Question: 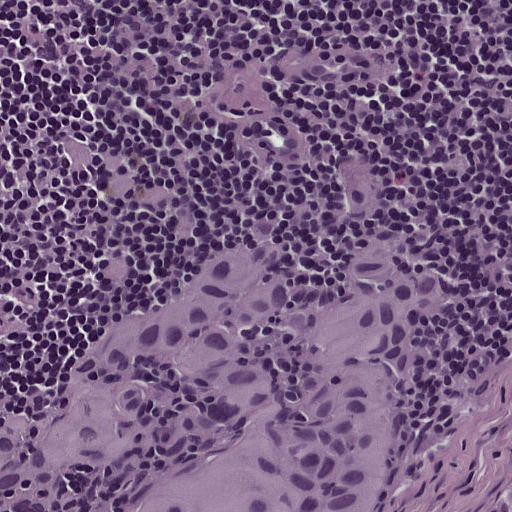
Lymph node section stained with H&E, from a whole-slide image of a breast-cancer sentinel node. Magnification about 20×, about 0.25 mm across the frame.
Roughly what share of this field is metastatic tumour?

Choices:
 (A) about 25% to 45%
 (B) about 10% to 20%
 (C) about 5% or less
 (D) about 50% or more
 (E) none: no tumour is outlined

Answer: (A) about 25% to 45%
About 40% of the field is tumour.
Boundaries of two metastatic tumour regions, simplified and listed clockwise, largest first: region 1: (358, 149), (392, 180), (401, 238), (462, 297), (364, 511), (0, 511), (0, 399), (15, 402), (41, 384), (52, 359), (226, 234), (260, 236), (282, 267), (310, 283), (349, 242), (331, 160); region 2: (511, 496), (511, 511), (483, 511), (492, 500).